Question: 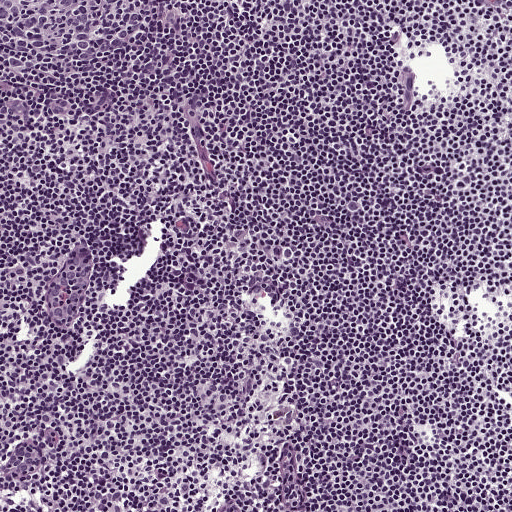
About what magnification does this crop show?

Choices:
 (A) about 2.5×
 (B) about 20×
 (C) about 10×
 (D) about 40×
 (E) about 5×

Answer: (C) about 10×
This is a crop of a whole-slide image: an H&E-stained breast-cancer sentinel lymph node section at roughly 10× magnification (the crop spans about 0.5 mm).